Lymph node section stained with H&E, from a whole-slide image of a breast-cancer sentinel node. Magnification about 2.5×, about 2.0 mm across the frame.
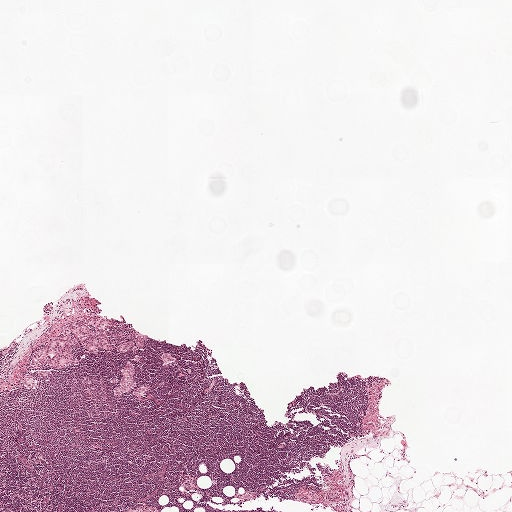
Question: Where is the metastatic tumour in this field?
Answer: Boundaries of five metastatic tumour regions, simplified and listed clockwise, largest first: region 1: (95, 316), (111, 321), (111, 326), (109, 331), (106, 331), (110, 345), (111, 346), (111, 351), (98, 348), (98, 352), (95, 353), (88, 351), (80, 341), (80, 336), (72, 332), (71, 335), (79, 344), (70, 345), (73, 358), (77, 360), (78, 364), (56, 368), (47, 362), (46, 360), (42, 365), (35, 368), (29, 366), (34, 351), (42, 348), (44, 345), (52, 340), (62, 337), (66, 323), (75, 319), (81, 320), (94, 332), (95, 328), (85, 321), (85, 317); region 2: (129, 361), (133, 364), (135, 372), (133, 378), (136, 386), (129, 392), (115, 394), (113, 392), (113, 390), (121, 382), (122, 377), (121, 369); region 3: (138, 334), (147, 335), (147, 341), (143, 342), (144, 348), (143, 349), (140, 349), (133, 346), (128, 348), (126, 352), (124, 352), (120, 352), (117, 350), (119, 346), (123, 343), (130, 341), (136, 341), (135, 339), (137, 338); region 4: (26, 374), (28, 374), (33, 376), (37, 381), (35, 389), (32, 389), (26, 387), (24, 384), (23, 382); region 5: (140, 384), (143, 384), (150, 386), (148, 391), (145, 391), (146, 396), (143, 398), (138, 397), (134, 392), (134, 390), (138, 388).
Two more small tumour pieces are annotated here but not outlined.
Under 5% of this field is tumour.